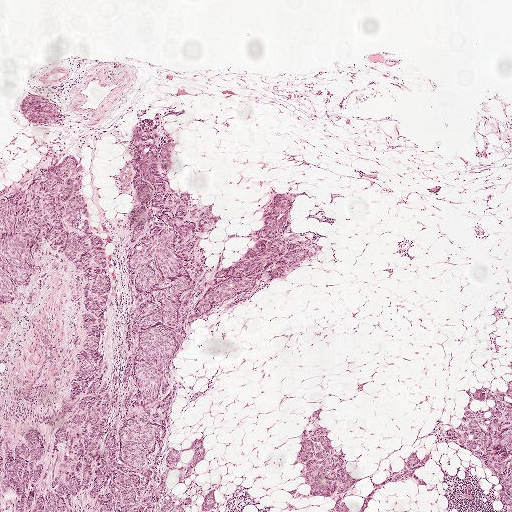
H&E-stained section of a sentinel lymph node (breast cancer), from a whole-slide image, viewed at about 2.5×: the field is about 2.0 mm across.
Metastatic tumour is annotated in this field.
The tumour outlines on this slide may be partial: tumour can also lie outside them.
Boundaries of two metastatic tumour regions, simplified and listed clockwise, largest first: region 1: (60, 93), (105, 214), (124, 206), (126, 142), (145, 117), (164, 115), (181, 126), (177, 173), (222, 216), (217, 256), (260, 225), (280, 182), (301, 197), (304, 228), (327, 238), (286, 290), (201, 324), (190, 342), (196, 429), (272, 508), (0, 511), (0, 187), (33, 166), (25, 95); region 2: (511, 354), (511, 511), (301, 511), (290, 472), (318, 413), (336, 422), (361, 466), (378, 478), (424, 426), (463, 404).
About 40% of the image area is annotated as tumour.